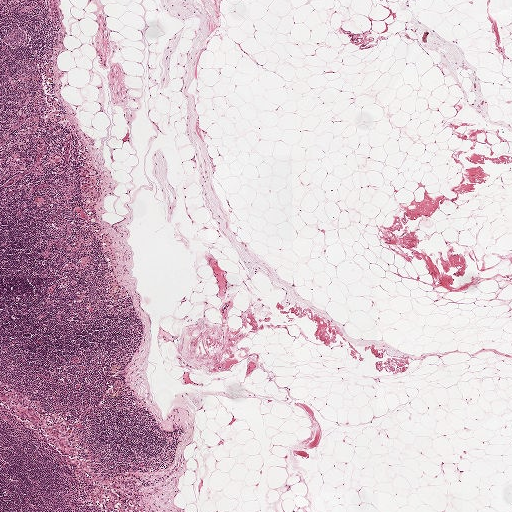
A 2.0-mm field of an H&E-stained sentinel lymph node from a breast-cancer patient (whole-slide image), shown at about 2.5×.
Tumour region outline (a closed clockwise path, crop pixels): (82, 180), (88, 180), (93, 182), (98, 191), (98, 197), (94, 202), (85, 201), (81, 196), (83, 191).
Tumour covers under 5% of the frame.